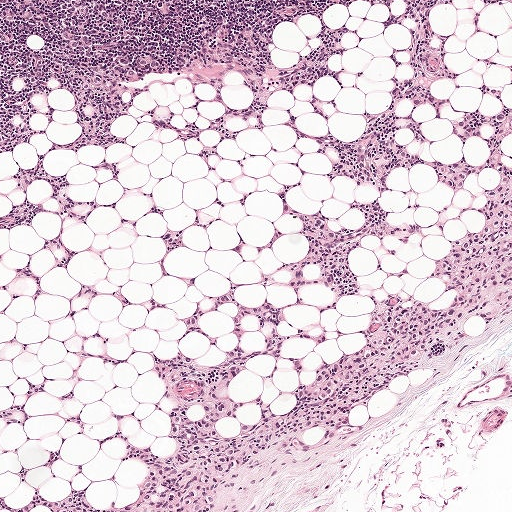
H&E-stained section of a sentinel lymph node (breast cancer), from a whole-slide image, viewed at about 5×: the field is about 1 mm across.
One annotated tumour region covers about 20% of the frame and lies across most of its width and height.
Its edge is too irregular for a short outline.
About 20% of the image area is annotated as tumour.